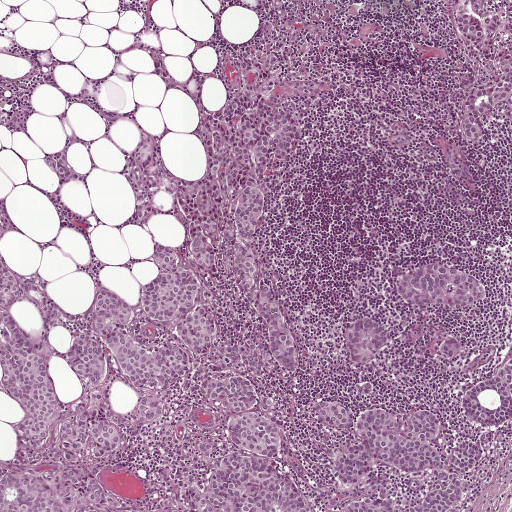
Lymph node section stained with H&E, from a whole-slide image of a breast-cancer sentinel node. Magnification about 5×, about 1 mm across the frame.
Eight metastatic tumour regions, each outlined as a closed clockwise path in crop pixels (x, y), largest first: region 1: (58, 468), (86, 470), (126, 509), (122, 511), (0, 511), (0, 476), (16, 472), (44, 473); region 2: (142, 135), (152, 139), (165, 170), (178, 180), (180, 187), (174, 192), (161, 189), (152, 200), (152, 212), (142, 222), (135, 217), (135, 194), (128, 171), (127, 157), (134, 150); region 3: (511, 58), (511, 91), (506, 98), (480, 113), (476, 119), (482, 134), (478, 137), (468, 138), (463, 124), (470, 112), (469, 96), (472, 92), (486, 89), (502, 77), (501, 62); region 4: (450, 0), (469, 0), (467, 9), (468, 14), (480, 23), (482, 37), (478, 38), (463, 35), (455, 28), (453, 23), (455, 18), (466, 6), (461, 6); region 5: (4, 198), (17, 230), (1, 232), (0, 237), (0, 199); region 6: (300, 18), (303, 23), (300, 36), (296, 41), (283, 52), (292, 40), (291, 33), (287, 28), (286, 21); region 7: (57, 152), (66, 152), (66, 160), (71, 168), (71, 176), (64, 178), (57, 174), (62, 167), (53, 156); region 8: (15, 111), (18, 116), (18, 128), (10, 126), (8, 121), (10, 115).
One more annotated tumour region covers about 30% of the frame and lies mostly in its bottom half.
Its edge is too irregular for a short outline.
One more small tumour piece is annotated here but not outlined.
About 35% of the image area is annotated as tumour.